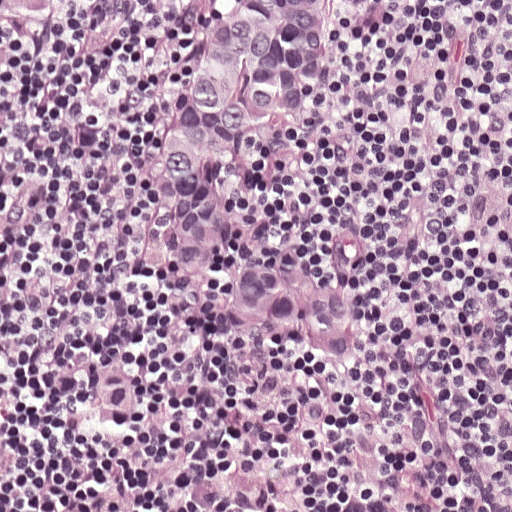
This is a crop of a whole-slide image: an H&E-stained breast-cancer sentinel lymph node section at roughly 20× magnification (the crop spans about 0.25 mm).
Outlines of four tumour regions, largest first (closed clockwise paths, crop pixels): region 1: (214, 0), (325, 0), (329, 61), (314, 112), (265, 139), (242, 183), (235, 231), (191, 261), (137, 182), (134, 133), (152, 80), (180, 33); region 2: (282, 244), (354, 275), (394, 304), (376, 346), (271, 349), (218, 337), (198, 296), (229, 256); region 3: (0, 0), (61, 0), (59, 25), (18, 47), (0, 33); region 4: (511, 490), (511, 511), (472, 511).
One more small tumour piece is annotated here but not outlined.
About 20% of the image area is annotated as tumour.